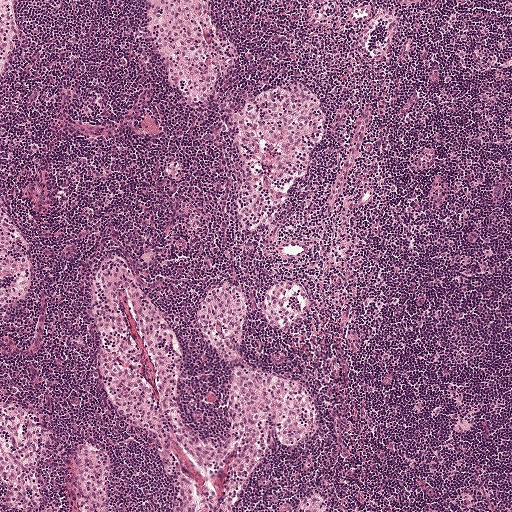
H&E-stained section of a sentinel lymph node (breast cancer), from a whole-slide image, viewed at about 5×: the field is about 1 mm across.